Lymph node section stained with H&E, from a whole-slide image of a breast-cancer sentinel node. Magnification about 5×, about 1 mm across the frame.
Question: 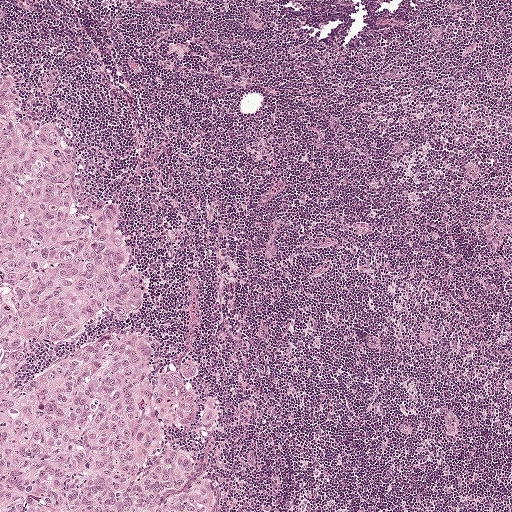
Estimate the proportion of this field that is metastatic tumour.

Choices:
 (A) about 25% to 45%
 (B) about 10% to 20%
 (C) about 5% or less
 (D) about 50% or more
 (E) none: no tumour is outlined

Answer: (B) about 10% to 20%
About 20% of the field is tumour.
The outlined metastatic tumour's edge, as a closed clockwise path of 24 points: (10, 74), (18, 116), (61, 127), (76, 202), (115, 209), (120, 269), (144, 279), (134, 316), (100, 312), (70, 340), (36, 344), (16, 388), (144, 332), (150, 384), (192, 364), (192, 414), (206, 399), (214, 412), (212, 430), (169, 427), (161, 439), (192, 460), (210, 511), (0, 511).